Image:
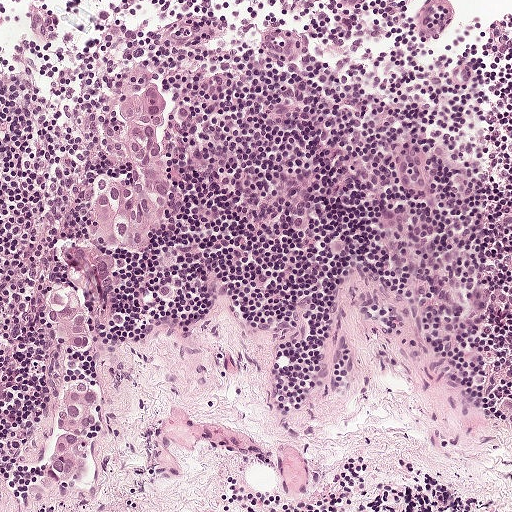
This is a crop of a whole-slide image: an H&E-stained breast-cancer sentinel lymph node section at roughly 10× magnification (the crop spans about 0.5 mm).
Question:
Is there metastatic carcinoma in this field?
Answer:
Yes.
Tumour region outline (a closed clockwise path, crop pixels): (158, 81), (170, 100), (159, 132), (166, 218), (152, 250), (118, 265), (122, 297), (114, 313), (66, 361), (68, 376), (95, 391), (93, 440), (76, 484), (58, 487), (44, 471), (55, 421), (45, 307), (65, 280), (62, 252), (85, 240), (99, 164), (111, 155), (112, 98).
The annotated tumour makes up about 10% of the crop.